Question: 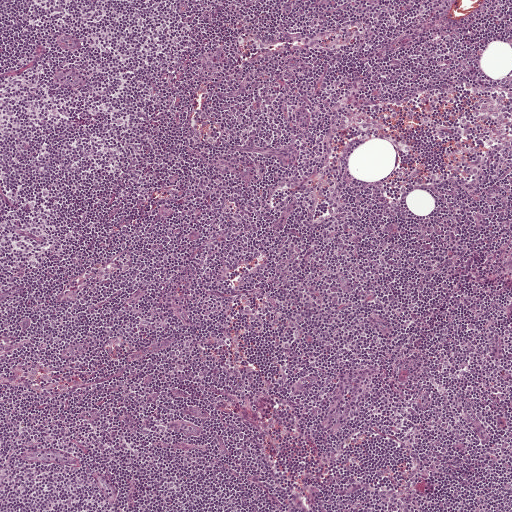
At roughly what magnification is this field shown?

Choices:
 (A) about 2.5×
 (B) about 20×
 (C) about 40×
 (D) about 5×
 (E) about 10×

Answer: (D) about 5×
Lymph node section stained with H&E, from a whole-slide image of a breast-cancer sentinel node. Magnification about 5×, about 1 mm across the frame.
Question: 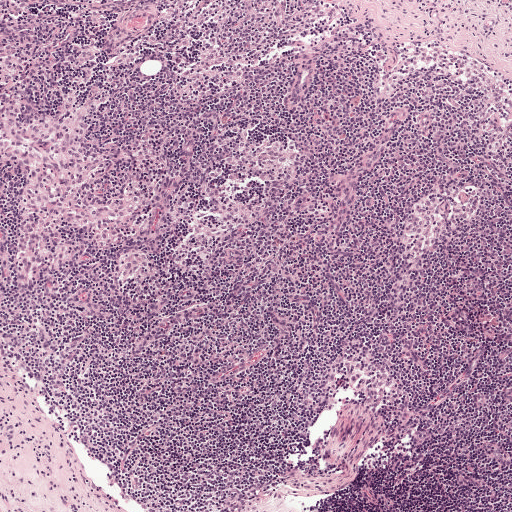
At roughly what magnification is this field shown?

Choices:
 (A) about 20×
 (B) about 10×
 (C) about 40×
 (D) about 5×
 (E) about 2.5×

Answer: (D) about 5×
Lymph node section stained with H&E, from a whole-slide image of a breast-cancer sentinel node. Magnification about 5×, about 1 mm across the frame.
Question: 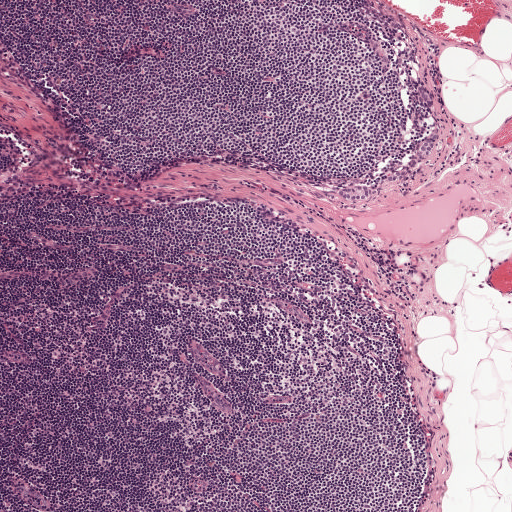
At roughly what magnification is this field shown?

Choices:
 (A) about 2.5×
 (B) about 5×
 (C) about 10×
 (D) about 20×
 (E) about 40×

Answer: (B) about 5×
Lymph node section stained with H&E, from a whole-slide image of a breast-cancer sentinel node. Magnification about 5×, about 1 mm across the frame.
Boundaries of three metastatic tumour regions, simplified and listed clockwise, largest first: region 1: (435, 130), (438, 138), (435, 146), (426, 158), (409, 174), (402, 178), (395, 180), (387, 180), (388, 176), (399, 171), (405, 166); region 2: (366, 186), (370, 188), (371, 194), (368, 200), (346, 200), (340, 198), (338, 193), (343, 187); region 3: (419, 84), (425, 86), (433, 92), (433, 106), (429, 110), (422, 102), (418, 94).
The annotated tumour makes up under 5% of the crop.
Question: 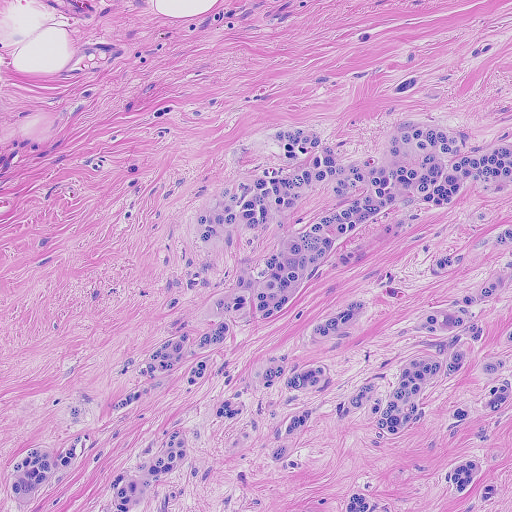
At roughly what magnification is this field shown?

Choices:
 (A) about 10×
 (B) about 20×
 (C) about 40×
 (D) about 2.5×
 (E) about 5×

Answer: (A) about 10×
H&E-stained section of a sentinel lymph node (breast cancer), from a whole-slide image, viewed at about 10×: the field is about 0.46 mm across.
The outlined metastatic tumour's edge, as a closed clockwise path of 23 points: (408, 119), (510, 132), (511, 511), (0, 511), (16, 455), (64, 441), (76, 430), (65, 421), (68, 404), (133, 382), (128, 356), (140, 343), (198, 305), (163, 311), (200, 256), (180, 228), (186, 211), (230, 178), (293, 163), (269, 140), (280, 128), (314, 126), (352, 158).
About 55% of the image area is annotated as tumour.